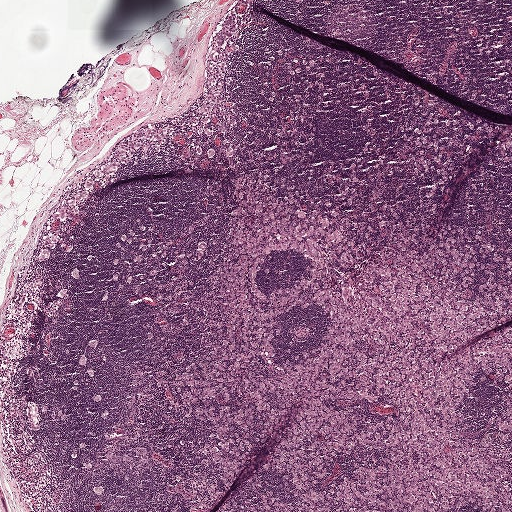
This is a crop of a whole-slide image: an H&E-stained breast-cancer sentinel lymph node section at roughly 2.5× magnification (the crop spans about 2.0 mm).
Metastatic tumour is annotated in this field.
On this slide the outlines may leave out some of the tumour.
Metastatic tumour outline, simplified to 22 points and listed clockwise in crop pixels (x, y): (232, 170), (271, 175), (341, 212), (489, 236), (511, 250), (511, 318), (444, 359), (511, 329), (511, 511), (237, 511), (265, 491), (283, 500), (287, 488), (275, 476), (238, 488), (212, 479), (195, 453), (212, 434), (181, 410), (171, 384), (203, 326), (200, 291).
The outline encloses four non-tumour holes totalling about 10% of the region's area.
The annotated tumour makes up about 30% of the crop.